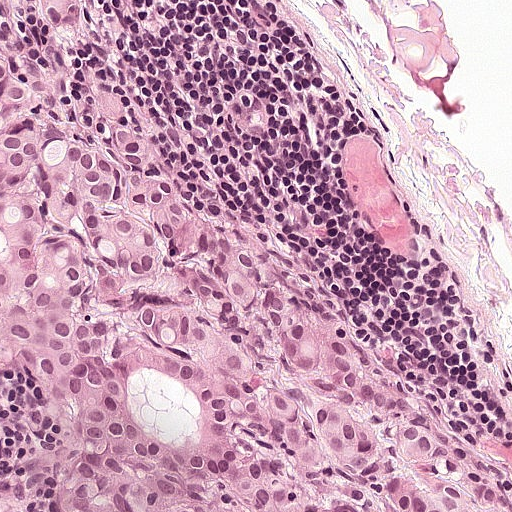
A 0.25-mm field of an H&E-stained sentinel lymph node from a breast-cancer patient (whole-slide image), shown at about 20×.
Tumour region outline (a closed clockwise path, crop pixels): (0, 0), (94, 0), (148, 146), (192, 208), (302, 264), (406, 383), (511, 474), (511, 511), (0, 511), (0, 492), (40, 452), (42, 410), (26, 376), (0, 365).
Tumour covers about 55% of the frame.